Question: 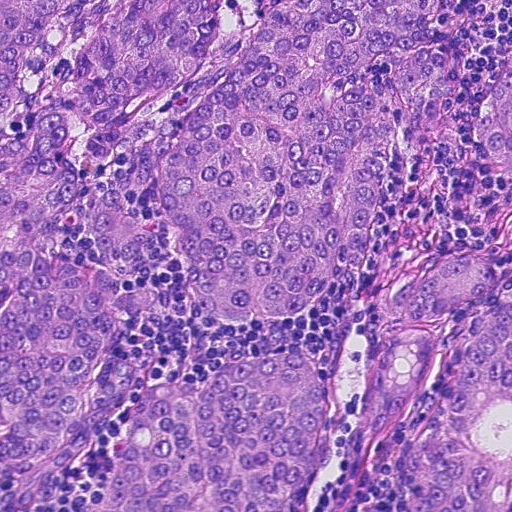
A 0.23-mm field of an H&E-stained sentinel lymph node from a breast-cancer patient (whole-slide image), shown at about 20×.
Estimate the proportion of this field that is metastatic tumour.

Choices:
 (A) about 50% or more
 (B) about 10% to 20%
 (C) about 25% to 45%
 (D) none: no tumour is outlined
 (E) about 5% or less

Answer: (A) about 50% or more
About 75% of the field is tumour.
Five metastatic tumour regions, each outlined as a closed clockwise path in crop pixels (x, y), largest first: region 1: (0, 0), (215, 0), (198, 71), (286, 0), (434, 0), (450, 125), (417, 146), (395, 124), (356, 270), (299, 312), (217, 322), (166, 222), (162, 166), (124, 204), (155, 231), (151, 268), (68, 244), (157, 289), (97, 359), (149, 370), (48, 502), (16, 506); region 2: (288, 351), (313, 363), (333, 402), (332, 457), (301, 511), (96, 507), (142, 387), (168, 381), (196, 387), (229, 362); region 3: (511, 299), (511, 511), (406, 511), (408, 502), (393, 458), (428, 420), (468, 334); region 4: (454, 254), (497, 260), (498, 282), (445, 318), (424, 321), (436, 329), (440, 350), (432, 372), (407, 410), (390, 424), (370, 431), (370, 378), (374, 357), (395, 318), (384, 299), (400, 284); region 5: (511, 50), (511, 179), (496, 168), (486, 148), (475, 136), (476, 114).